Image:
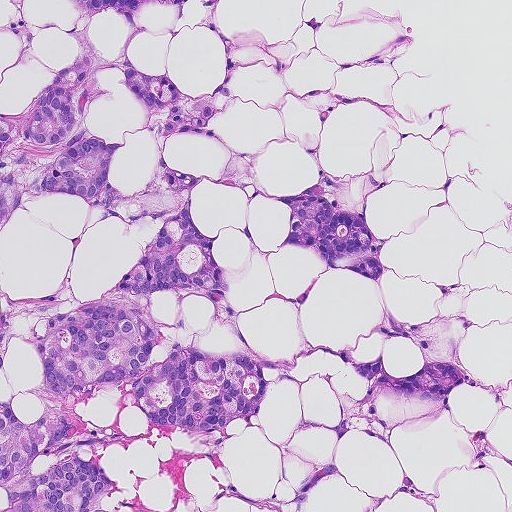
This is a crop of a whole-slide image: an H&E-stained breast-cancer sentinel lymph node section at roughly 10× magnification (the crop spans about 0.46 mm).
Question:
Is there metastatic carcinoma in this field?
Answer:
Yes.
Boundaries of four metastatic tumour regions, simplified and listed clockwise, largest first: region 1: (69, 0), (189, 0), (87, 32), (199, 94), (216, 19), (236, 71), (209, 130), (230, 149), (154, 137), (99, 69), (110, 181), (374, 174), (393, 272), (272, 248), (280, 202), (202, 182), (252, 348), (197, 294), (157, 290), (160, 327), (264, 359), (349, 346), (407, 378), (385, 309), (461, 314), (497, 392), (336, 444), (295, 434), (336, 393), (362, 400), (324, 354), (218, 432), (99, 389), (72, 408), (137, 439), (100, 460), (126, 500), (0, 511), (0, 116), (74, 62); region 2: (334, 462), (340, 474), (328, 477), (316, 485), (308, 497), (304, 511), (283, 511), (283, 510), (311, 473), (323, 464); region 3: (375, 496), (385, 504), (374, 511), (363, 511); region 4: (192, 0), (215, 0), (216, 2), (214, 10), (202, 4).
About 40% of this field is tumour.